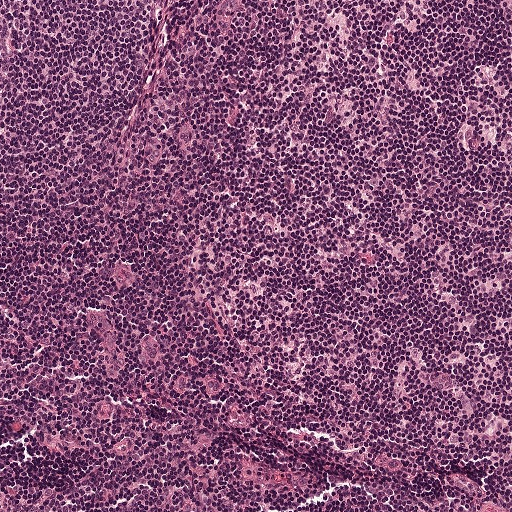
This is a crop of a whole-slide image: an H&E-stained breast-cancer sentinel lymph node section at roughly 10× magnification (the crop spans about 0.5 mm).